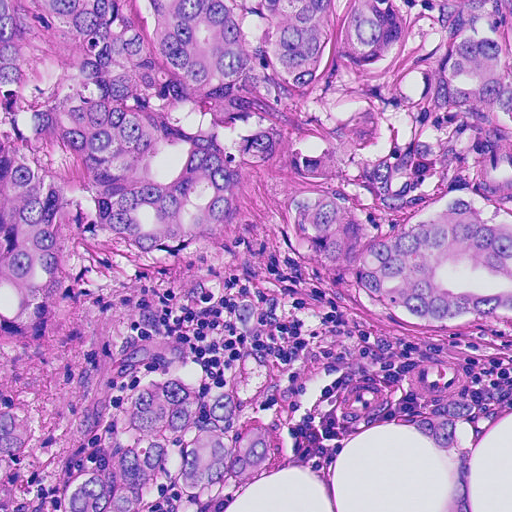
H&E-stained section of a sentinel lymph node (breast cancer), from a whole-slide image, viewed at about 20×: the field is about 0.23 mm across.
Three metastatic tumour regions, each outlined as a closed clockwise path in crop pixels (x, y), largest first: region 1: (0, 0), (511, 0), (511, 337), (403, 325), (358, 305), (292, 243), (283, 200), (294, 182), (276, 168), (256, 178), (222, 235), (159, 248), (94, 242), (46, 320), (6, 331); region 2: (186, 352), (205, 365), (212, 385), (232, 395), (240, 418), (264, 418), (283, 458), (266, 476), (206, 507), (0, 511), (0, 407), (10, 404), (30, 422), (36, 466), (50, 481), (72, 470), (82, 425), (107, 390), (144, 362); region 3: (467, 394), (479, 412), (473, 432), (471, 454), (475, 511), (449, 511), (454, 496), (454, 475), (424, 440), (414, 421), (425, 402), (446, 395).
About 65% of the image area is annotated as tumour.